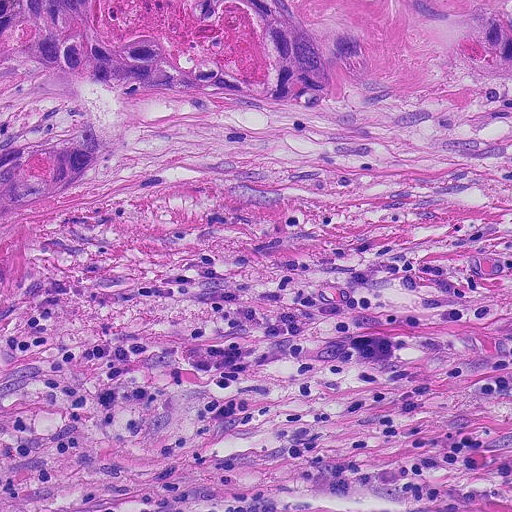
H&E-stained section of a sentinel lymph node (breast cancer), from a whole-slide image, viewed at about 20×: the field is about 0.23 mm across.
The outlined metastatic tumour's edge, as a closed clockwise path of 9 points: (0, 0), (511, 0), (511, 111), (465, 108), (371, 132), (81, 84), (106, 156), (74, 194), (0, 233).
Tumour covers about 25% of the frame.